Image:
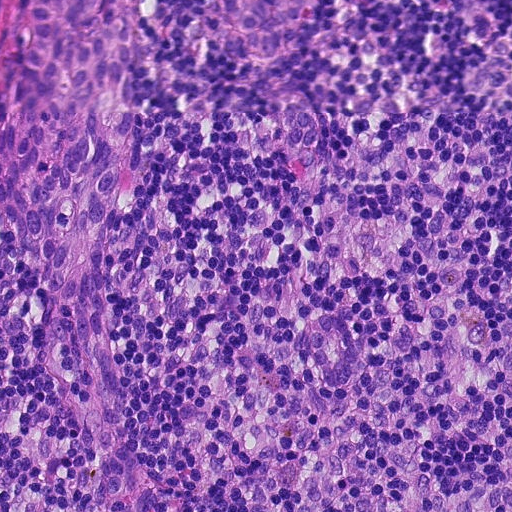
A 0.23-mm field of an H&E-stained sentinel lymph node from a breast-cancer patient (whole-slide image), shown at about 20×.
Question:
Is any metastatic breast cancer visible in this crop?
Answer:
Yes.
Outlines of two tumour regions, largest first (closed clockwise paths, crop pixels): region 1: (35, 0), (105, 0), (104, 15), (124, 13), (134, 26), (118, 99), (134, 117), (110, 212), (102, 338), (88, 356), (110, 440), (89, 434), (77, 350), (58, 340), (47, 276), (7, 224), (2, 138); region 2: (208, 0), (311, 0), (304, 32), (292, 50), (273, 59), (250, 59), (210, 44), (197, 25).
About 15% of the image area is annotated as tumour.